Lymph node section stained with H&E, from a whole-slide image of a breast-cancer sentinel node. Magnification about 5×, about 1 mm across the frame.
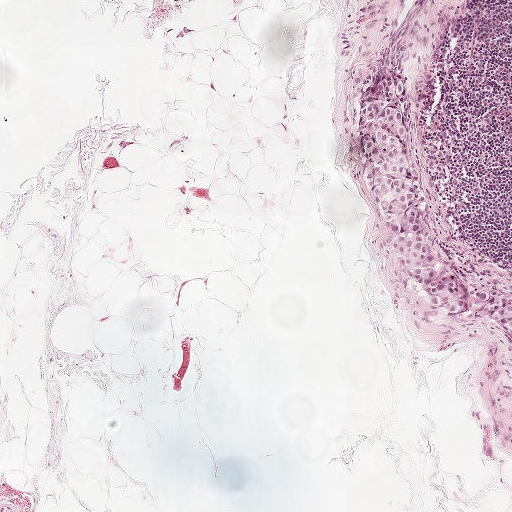
The outlined metastatic tumour's edge, as a closed clockwise path of 18 points: (379, 73), (407, 77), (403, 88), (414, 105), (417, 178), (429, 214), (464, 278), (480, 288), (511, 297), (511, 332), (502, 326), (463, 319), (412, 296), (399, 283), (389, 231), (365, 199), (359, 152), (362, 101).
Tumour covers about 5% of the frame.